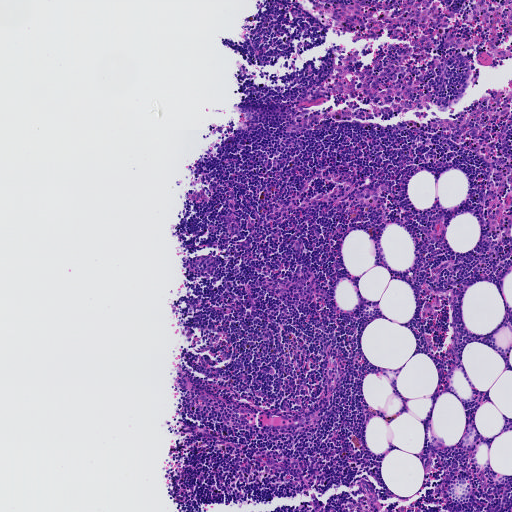
A 0.93-mm field of an H&E-stained sentinel lymph node from a breast-cancer patient (whole-slide image), shown at about 5×.